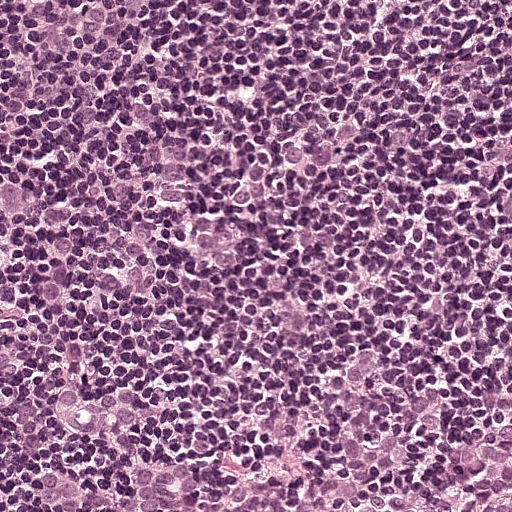
A 0.25-mm field of an H&E-stained sentinel lymph node from a breast-cancer patient (whole-slide image), shown at about 20×.
Metastatic tumour outline, simplified to 8 points and listed clockwise in crop pixels (x, y): (381, 356), (465, 380), (510, 381), (511, 511), (0, 511), (0, 494), (73, 445), (204, 434).
The annotated tumour makes up about 20% of the crop.